Question: 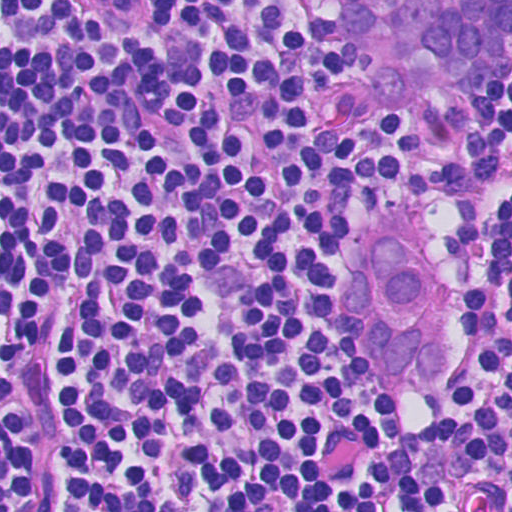
At roughly what magnification is this field shown?

Choices:
 (A) about 5×
 (B) about 2.5×
 (C) about 40×
 (D) about 20×
 (E) about 10×

Answer: (C) about 40×
A 0.12-mm field of an H&E-stained sentinel lymph node from a breast-cancer patient (whole-slide image), shown at about 40×.
Two metastatic tumour regions, each outlined as a closed clockwise path in crop pixels (x, y), largest first: region 1: (379, 220), (402, 220), (458, 291), (453, 333), (459, 363), (439, 392), (405, 387), (334, 335), (330, 282); region 2: (333, 0), (511, 0), (511, 71), (485, 88), (388, 104), (336, 24).
The annotated tumour makes up about 10% of the crop.